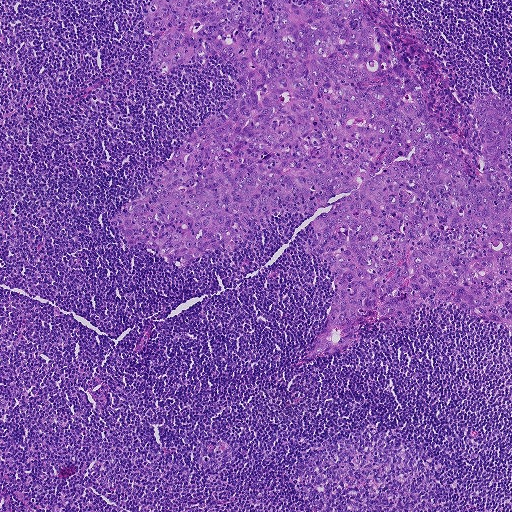
Lymph node section stained with H&E, from a whole-slide image of a breast-cancer sentinel node. Magnification about 5×, about 0.93 mm across the frame.
Tumour region outline (a closed clockwise path, crop pixels): (360, 0), (417, 40), (469, 110), (474, 91), (511, 100), (511, 332), (441, 303), (414, 326), (365, 322), (357, 346), (299, 364), (334, 284), (303, 248), (313, 228), (298, 208), (186, 270), (128, 250), (106, 221), (238, 79), (214, 55), (147, 67), (158, 37), (144, 34), (147, 6).
About 35% of this field is tumour.